A 2.0-mm field of an H&E-stained sentinel lymph node from a breast-cancer patient (whole-slide image), shown at about 2.5×.
Image:
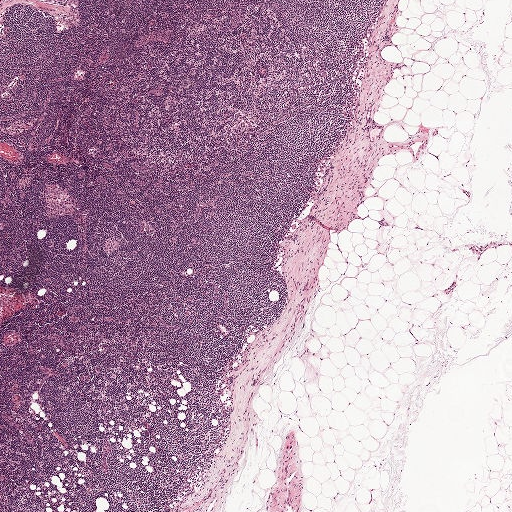
Question:
Is there metastatic carcinoma in this field?
Answer:
No, this field holds no outlined metastasis.